H&E-stained section of a sentinel lymph node (breast cancer), from a whole-slide image, viewed at about 2.5×: the field is about 2.0 mm across.
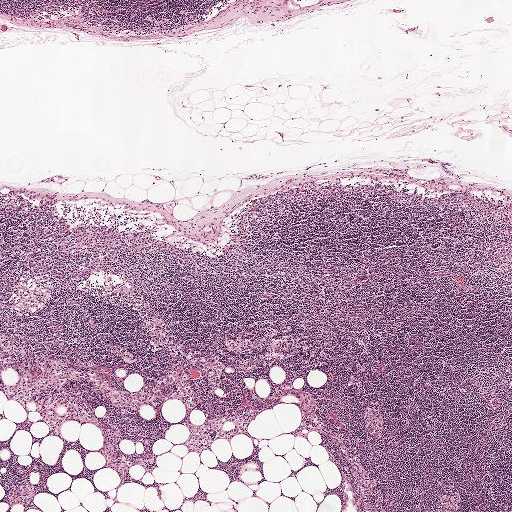
Question: Which parts of this field are metastatic tumour? Answer with the outline of each region, in pixels.
Answer: Outlines of two tumour regions, largest first (closed clockwise paths, crop pixels): region 1: (377, 174), (434, 192), (478, 193), (511, 200), (511, 290), (419, 257), (410, 243), (414, 233), (451, 232), (445, 222), (424, 213), (366, 207), (300, 207), (271, 215), (244, 235), (221, 231), (232, 203), (340, 175); region 2: (95, 224), (115, 227), (165, 244), (194, 248), (208, 255), (211, 263), (186, 263), (156, 254), (94, 254), (58, 247), (56, 242), (56, 237), (76, 225).
Tumour covers about 5% of the frame.